Question: 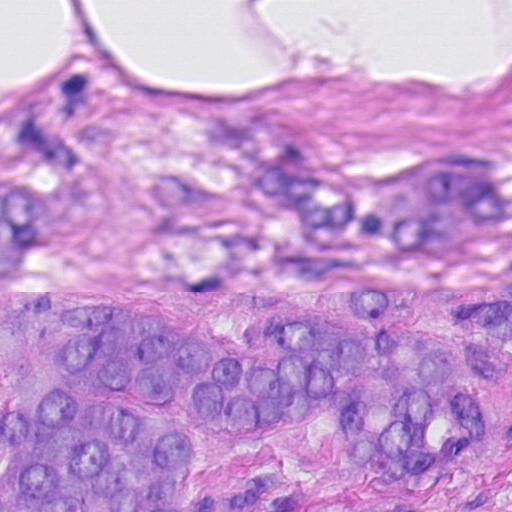
Which magnification is this H&E lymph node field most likely shown at?

Choices:
 (A) about 20×
 (B) about 10×
 (C) about 2.5×
 (D) about 5×
 (E) about 40×

Answer: (E) about 40×
This is a crop of a whole-slide image: an H&E-stained breast-cancer sentinel lymph node section at roughly 40× magnification (the crop spans about 0.12 mm).
Outlines of two tumour regions, largest first (closed clockwise paths, crop pixels): region 1: (0, 182), (32, 183), (61, 211), (18, 269), (81, 302), (297, 309), (360, 277), (472, 286), (511, 275), (511, 385), (497, 390), (502, 410), (472, 454), (442, 473), (390, 479), (340, 462), (321, 411), (300, 426), (190, 430), (188, 473), (394, 488), (416, 511), (0, 511); region 2: (460, 152), (495, 157), (511, 167), (511, 215), (489, 232), (420, 257), (345, 256), (309, 242), (259, 191), (254, 155), (290, 156), (325, 166), (352, 183).
About 45% of this field is tumour.